Image:
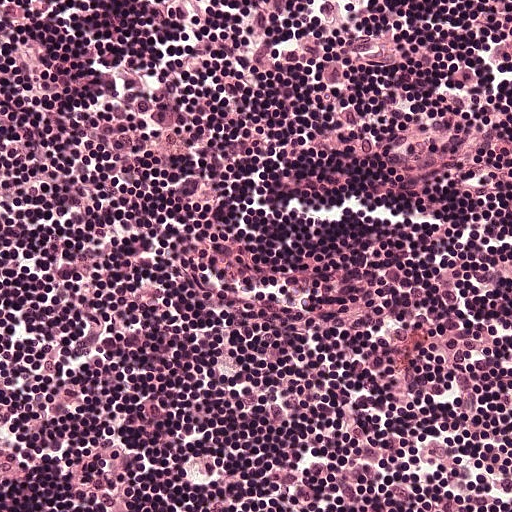
Lymph node section stained with H&E, from a whole-slide image of a breast-cancer sentinel node. Magnification about 20×, about 0.25 mm across the frame.
Question:
Is there metastatic carcinoma in this field?
Answer:
No. No metastatic tumour is outlined in this field.